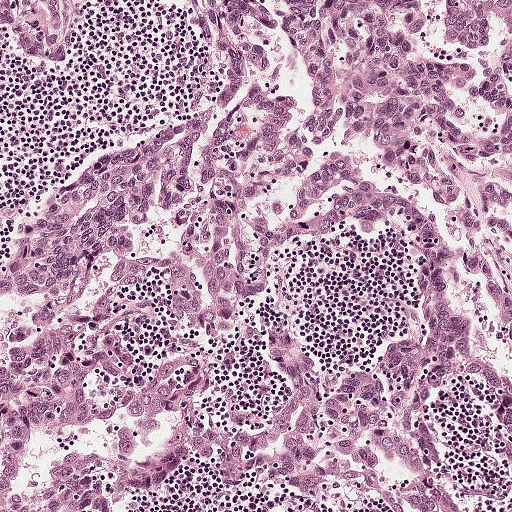
H&E-stained section of a sentinel lymph node (breast cancer), from a whole-slide image, viewed at about 10×: the field is about 0.5 mm across.